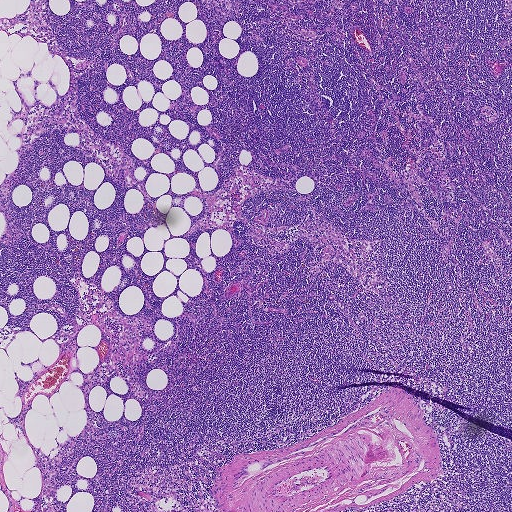
This is a crop of a whole-slide image: an H&E-stained breast-cancer sentinel lymph node section at roughly 2.5× magnification (the crop spans about 1.9 mm).
Question: Is there metastatic carcinoma in this field?
Answer: No: no metastatic tumour is outlined anywhere in this field.